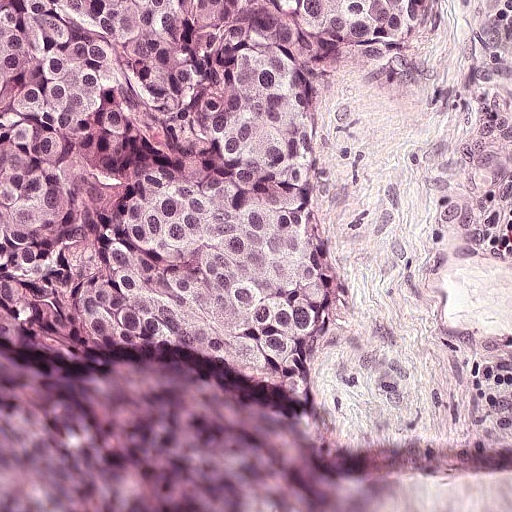
A 0.25-mm field of an H&E-stained sentinel lymph node from a breast-cancer patient (whole-slide image), shown at about 20×.
Metastatic tumour outline, simplified to 10 points and listed clockwise in crop pixels (x, y): (0, 0), (428, 0), (415, 26), (327, 54), (309, 78), (327, 294), (304, 396), (175, 352), (74, 349), (1, 330).
About 45% of this field is tumour.